Question: 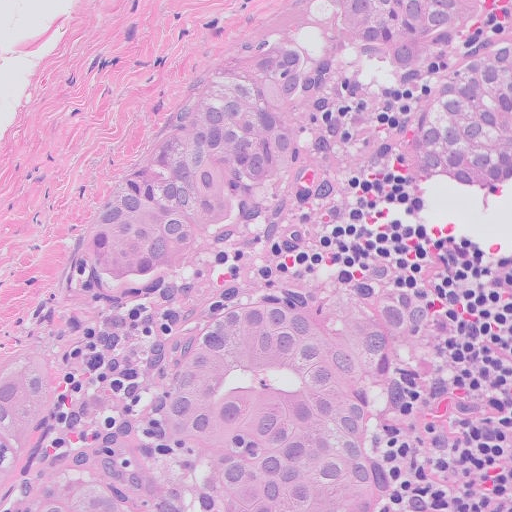
Lymph node section stained with H&E, from a whole-slide image of a breast-cancer sentinel node. Magnification about 20×, about 0.26 mm across the frame.
About how much of this crop is taken up by metastatic carcinoma?

Choices:
 (A) about 25% to 45%
 (B) about 5% or less
 (C) about 10% to 20%
 (D) none: no tumour is outlined
 (E) about 50% or more

Answer: (E) about 50% or more
About 55% of the field is tumour.
Outlines of two tumour regions, largest first (closed clockwise paths, crop pixels): region 1: (331, 266), (395, 282), (420, 301), (443, 360), (403, 443), (412, 470), (400, 511), (0, 511), (0, 369), (50, 356), (72, 377), (60, 440), (89, 432), (186, 323), (244, 292); region 2: (295, 0), (486, 0), (502, 31), (511, 30), (511, 175), (478, 190), (416, 186), (396, 164), (392, 134), (414, 76), (330, 164), (176, 271), (147, 280), (90, 272), (88, 214), (180, 94).